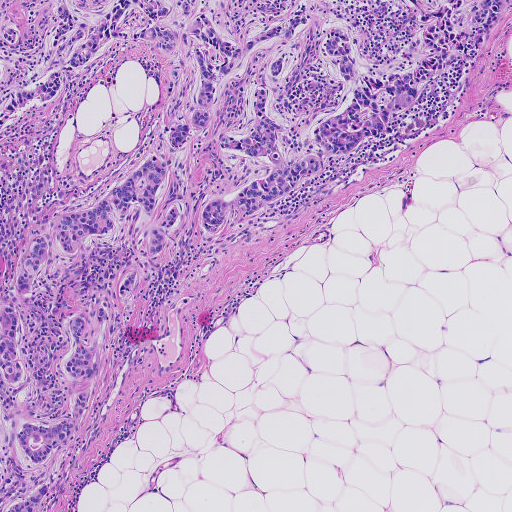
This is a crop of a whole-slide image: an H&E-stained breast-cancer sentinel lymph node section at roughly 5× magnification (the crop spans about 0.93 mm).
Question: Which parts of this field are metastatic tumour?
Answer: Outlines of two tumour regions, largest first (closed clockwise paths, crop pixels): region 1: (0, 0), (306, 0), (382, 63), (420, 43), (401, 0), (506, 0), (384, 136), (214, 236), (196, 225), (104, 340), (76, 434), (34, 468), (12, 448), (0, 488), (0, 294), (14, 296), (21, 249), (149, 156), (202, 78), (188, 60), (171, 96), (170, 57), (111, 38), (0, 131); region 2: (48, 483), (48, 494), (43, 500), (38, 511), (5, 511), (12, 502), (21, 497), (38, 485).
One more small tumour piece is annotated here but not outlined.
About 35% of the image area is annotated as tumour.